Lymph node section stained with H&E, from a whole-slide image of a breast-cancer sentinel node. Magnification about 20×, about 0.23 mm across the frame.
Question: 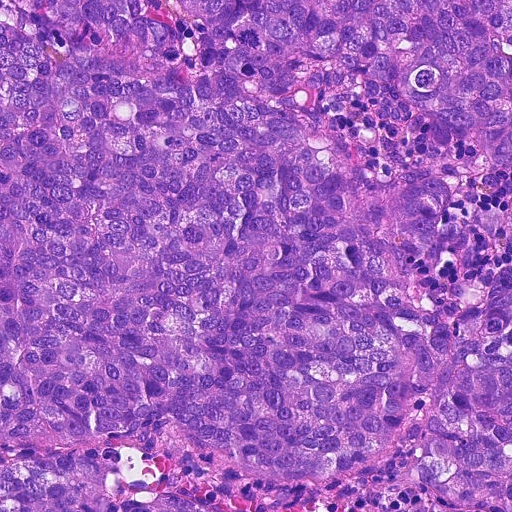
Estimate the proportion of this field that is metastatic tumour.

Choices:
 (A) about 25% to 45%
 (B) about 5% or less
 (C) about 50% or more
 (D) none: no tumour is outlined
 (E) about 10% to 20%

Answer: (C) about 50% or more
About 90% of the field is tumour.
Metastatic tumour outline, simplified to 23 points and listed clockwise in crop pixels (x, y): (0, 0), (511, 0), (510, 170), (472, 132), (378, 84), (298, 62), (368, 168), (443, 180), (448, 222), (511, 202), (511, 246), (473, 242), (437, 272), (511, 265), (511, 511), (463, 511), (389, 476), (256, 481), (164, 427), (4, 444), (108, 456), (220, 511), (0, 511).